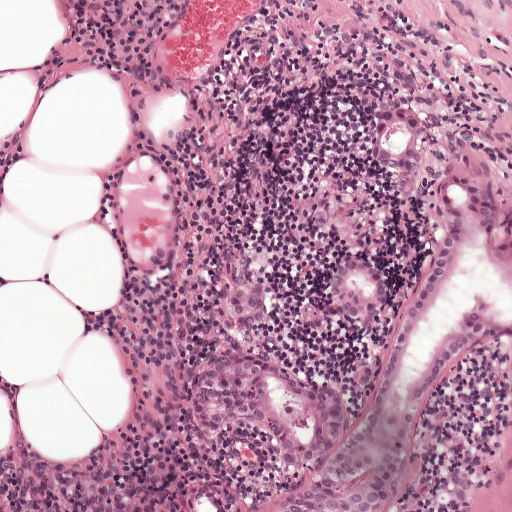
H&E-stained section of a sentinel lymph node (breast cancer), from a whole-slide image, viewed at about 10×: the field is about 0.5 mm across.
The outlined metastatic tumour's edge, as a closed clockwise path of 16 points: (381, 88), (511, 169), (511, 511), (193, 511), (254, 494), (253, 434), (186, 328), (184, 270), (237, 242), (240, 305), (292, 338), (348, 351), (323, 295), (339, 238), (396, 242), (345, 136).
Tumour covers about 35% of the frame.